Question: 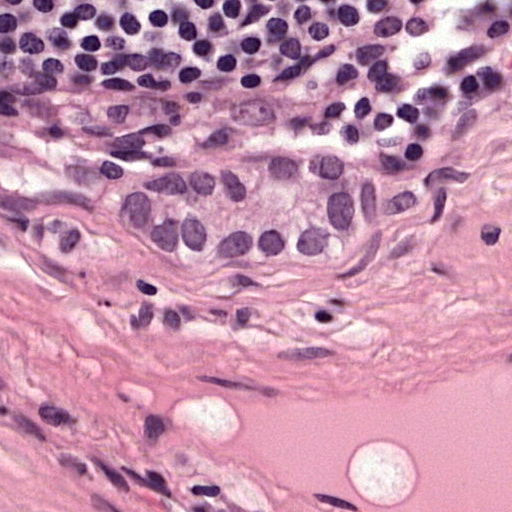
Which magnification is this H&E lymph node field most likely shown at?

Choices:
 (A) about 10×
 (B) about 5×
 (C) about 2.5×
 (D) about 40×
 (E) about 20×

Answer: (D) about 40×
H&E-stained section of a sentinel lymph node (breast cancer), from a whole-slide image, viewed at about 40×: the field is about 0.12 mm across.
Tumour region outline (a closed clockwise path, crop pixels): (338, 149), (372, 164), (381, 216), (354, 265), (180, 270), (126, 244), (108, 204), (154, 161), (215, 152).
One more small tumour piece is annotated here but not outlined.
Tumour covers about 10% of the frame.